Question: 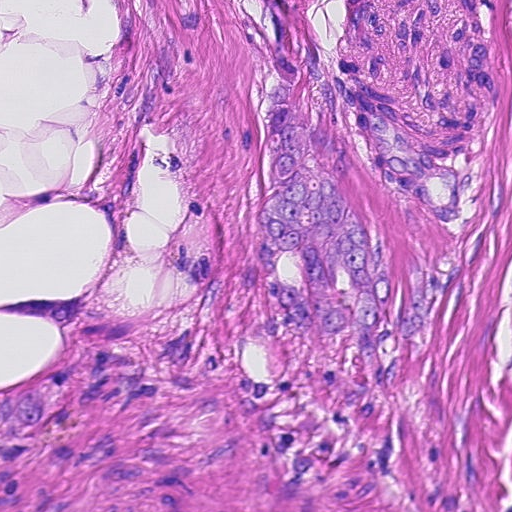
Lymph node section stained with H&E, from a whole-slide image of a breast-cancer sentinel node. Magnification about 20×, about 0.23 mm across the frame.
What fraction of the image area is metastatic tumour?

Choices:
 (A) about 50% or more
 (B) none: no tumour is outlined
 (C) about 5% or less
 (D) about 25% to 45%
 (E) about 10% to 20%

Answer: (D) about 25% to 45%
About 25% of the field is tumour.
Metastatic tumour outline, simplified to 22 points and listed clockwise in crop pixels (x, y): (464, 0), (490, 0), (484, 35), (502, 112), (479, 220), (494, 244), (498, 309), (511, 278), (511, 380), (482, 256), (398, 393), (332, 346), (282, 338), (264, 319), (258, 215), (272, 192), (251, 54), (262, 30), (288, 39), (449, 136), (472, 124), (482, 96).